Question: 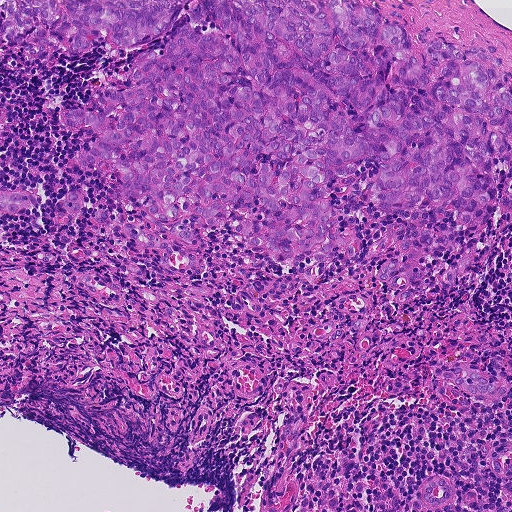
Lymph node section stained with H&E, from a whole-slide image of a breast-cancer sentinel node. Magnification about 10×, about 0.46 mm across the frame.
What fraction of the image area is metastatic tumour?

Choices:
 (A) none: no tumour is outlined
 (B) about 50% or more
 (C) about 5% or less
 (D) about 25% to 45%
 (E) about 10% to 20%

Answer: (D) about 25% to 45%
Boundaries of five metastatic tumour regions, simplified and listed clockwise, largest first: region 1: (0, 0), (364, 0), (419, 59), (436, 36), (496, 48), (500, 206), (474, 228), (380, 210), (370, 160), (328, 186), (353, 258), (282, 264), (193, 214), (181, 242), (124, 179), (78, 167), (102, 136), (65, 121), (165, 36), (38, 59), (0, 46); region 2: (439, 365), (462, 366), (484, 375), (488, 382), (494, 385), (500, 380), (507, 381), (508, 389), (505, 396), (491, 401), (468, 395), (455, 385), (438, 382), (432, 376), (432, 368); region 3: (398, 222), (405, 227), (400, 232), (398, 240), (406, 238), (412, 241), (412, 248), (399, 258), (400, 266), (388, 284), (380, 284), (377, 277), (378, 269), (395, 251), (394, 243), (386, 230), (390, 223); region 4: (121, 223), (130, 223), (170, 245), (169, 263), (160, 262), (162, 252), (144, 248), (128, 238), (122, 232); region 5: (26, 192), (34, 196), (38, 204), (18, 213), (9, 213), (0, 210), (0, 193).
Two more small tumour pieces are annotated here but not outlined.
About 35% of the field is tumour.